This is a crop of a whole-slide image: an H&E-stained breast-cancer sentinel lymph node section at roughly 2.5× magnification (the crop spans about 2.0 mm).
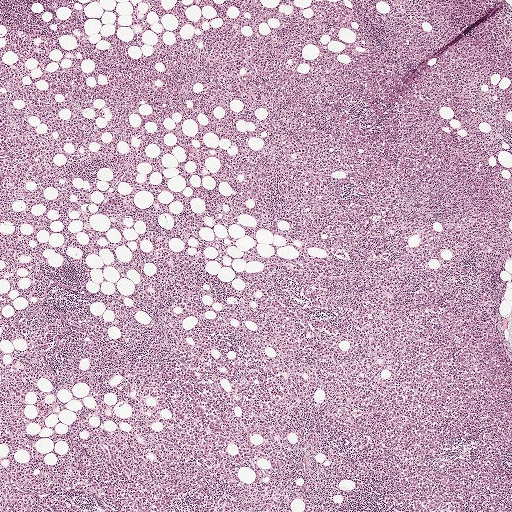
This field holds annotated metastatic tumour.
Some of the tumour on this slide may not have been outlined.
Outlines of five tumour regions, largest first (closed clockwise paths, crop pixels): region 1: (440, 284), (490, 327), (488, 365), (473, 385), (458, 434), (440, 452), (389, 458), (333, 442), (311, 425), (286, 385), (264, 332), (264, 299), (275, 296), (326, 320); region 2: (354, 62), (388, 99), (448, 127), (458, 182), (444, 200), (368, 234), (312, 246), (300, 242), (286, 222), (260, 218), (249, 176), (290, 91), (321, 66); region 3: (192, 357), (210, 374), (252, 368), (265, 374), (285, 407), (284, 455), (276, 475), (285, 497), (278, 511), (101, 511), (98, 474), (106, 454), (136, 437), (179, 429), (180, 418), (154, 387), (166, 365); region 4: (511, 384), (511, 511), (473, 511), (472, 417), (477, 405), (489, 392); region 5: (22, 368), (27, 384), (24, 395), (27, 405), (24, 410), (24, 414), (28, 420), (26, 426), (34, 438), (34, 443), (27, 449), (20, 448), (12, 451), (6, 448), (5, 444), (1, 443), (0, 377).
The annotated tumour makes up about 30% of the crop.